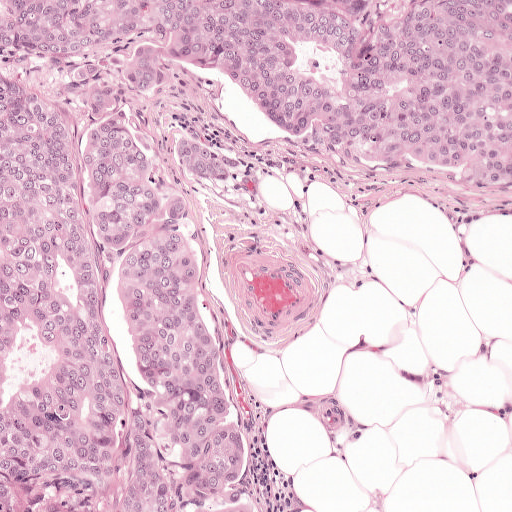
A 0.5-mm field of an H&E-stained sentinel lymph node from a breast-cancer patient (whole-slide image), shown at about 10×.
Metastatic tumour outline, simplified to 16 points and listed clockwise in crop pixels (x, y): (0, 0), (511, 0), (511, 187), (349, 158), (217, 83), (165, 69), (159, 94), (229, 148), (218, 183), (182, 175), (225, 325), (228, 399), (261, 422), (245, 472), (264, 511), (0, 511).
About 60% of this field is tumour.